Lymph node section stained with H&E, from a whole-slide image of a breast-cancer sentinel node. Magnification about 10×, about 0.5 mm across the frame.
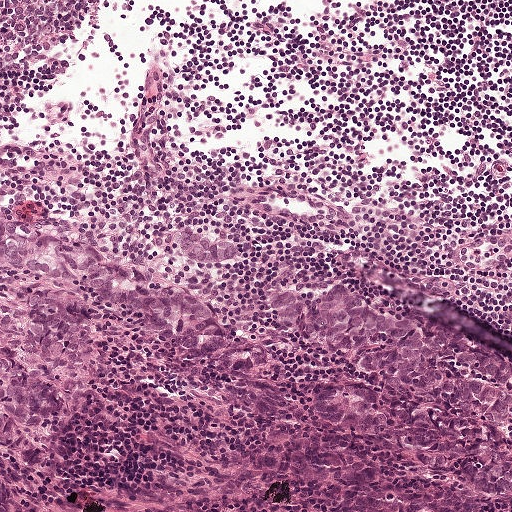
Outlines of six tumour regions, largest first (closed clockwise paths, crop pixels): region 1: (292, 284), (316, 294), (339, 286), (390, 313), (415, 314), (478, 339), (505, 357), (511, 368), (511, 420), (493, 425), (441, 414), (354, 376), (332, 357), (282, 332), (270, 304), (276, 290); region 2: (0, 205), (104, 255), (136, 258), (168, 272), (208, 310), (241, 332), (262, 360), (260, 375), (227, 378), (147, 339), (138, 326), (84, 291), (48, 288), (0, 270); region 3: (24, 298), (62, 299), (78, 306), (90, 323), (97, 355), (96, 375), (85, 393), (80, 416), (39, 440), (46, 455), (40, 467), (19, 467), (0, 454), (0, 312), (23, 328), (18, 304); region 4: (320, 386), (357, 388), (428, 422), (462, 428), (496, 442), (510, 441), (511, 503), (384, 452), (348, 444), (312, 411), (308, 398); region 5: (188, 228), (204, 232), (209, 241), (215, 238), (225, 243), (238, 243), (239, 247), (238, 256), (228, 262), (215, 264), (209, 266), (197, 266), (184, 260), (174, 250), (176, 234); region 6: (0, 474), (8, 491), (8, 511), (0, 511).
The annotated tumour makes up about 20% of the crop.